Question: 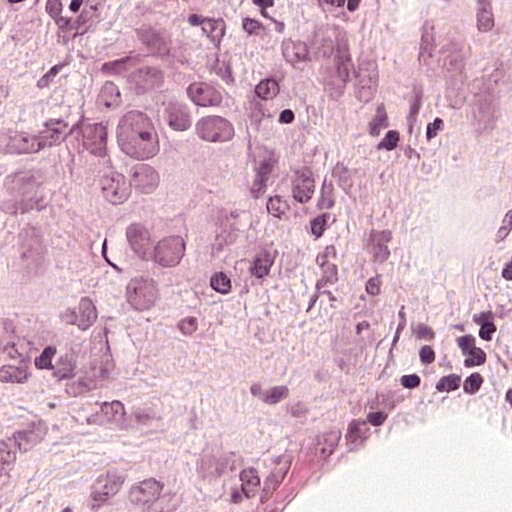
Which magnification is this H&E lymph node field most likely shown at?

Choices:
 (A) about 2.5×
 (B) about 40×
 (C) about 10×
 (D) about 5×
 (E) about 20×

Answer: (B) about 40×
A 0.12-mm field of an H&E-stained sentinel lymph node from a breast-cancer patient (whole-slide image), shown at about 40×.
Metastatic tumour is annotated in this field.
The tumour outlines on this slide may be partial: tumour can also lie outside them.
Tumour region outline (a closed clockwise path, crop pixels): (160, 8), (290, 94), (314, 174), (313, 200), (288, 221), (280, 276), (250, 310), (148, 327), (99, 348), (64, 333), (95, 208), (84, 88), (109, 21).
About 20% of the image area is annotated as tumour.